This is a crop of a whole-slide image: an H&E-stained breast-cancer sentinel lymph node section at roughly 10× magnification (the crop spans about 0.5 mm).
Question: 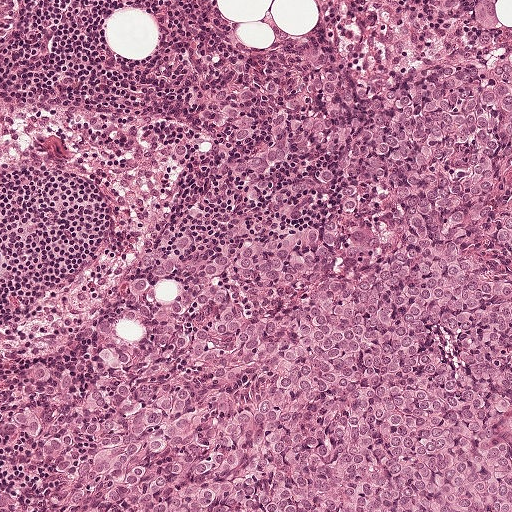
About how much of this crop is taken up by metastatic carcinoma?

Choices:
 (A) about 5% or less
 (B) about 50% or more
 (C) about 25% to 45%
 (D) none: no tumour is outlined
 (E) about 10% to 20%

Answer: (B) about 50% or more
About 65% of the field is tumour.
The outlined metastatic tumour's edge, as a closed clockwise path of 18 points: (412, 0), (487, 0), (511, 43), (511, 511), (38, 511), (30, 444), (79, 390), (102, 311), (149, 248), (230, 228), (240, 162), (271, 121), (291, 64), (320, 52), (360, 88), (382, 92), (481, 64), (474, 40).